Question: 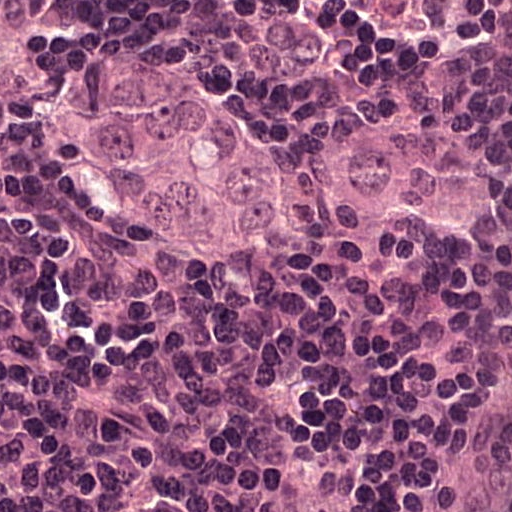
At roughly what magnification is this field shown?

Choices:
 (A) about 5×
 (B) about 10×
 (C) about 20×
 (D) about 40×
 (E) about 2.5×

Answer: (D) about 40×
Lymph node section stained with H&E, from a whole-slide image of a breast-cancer sentinel node. Magnification about 40×, about 0.12 mm across the frame.
Metastatic tumour outline, simplified to 15 points and listed clockwise in crop pixels (x, y): (98, 47), (123, 51), (186, 80), (237, 116), (276, 161), (289, 214), (284, 239), (244, 263), (213, 264), (160, 259), (98, 222), (29, 118), (35, 75), (58, 57), (103, 51).
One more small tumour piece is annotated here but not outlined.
The annotated tumour makes up about 15% of the crop.